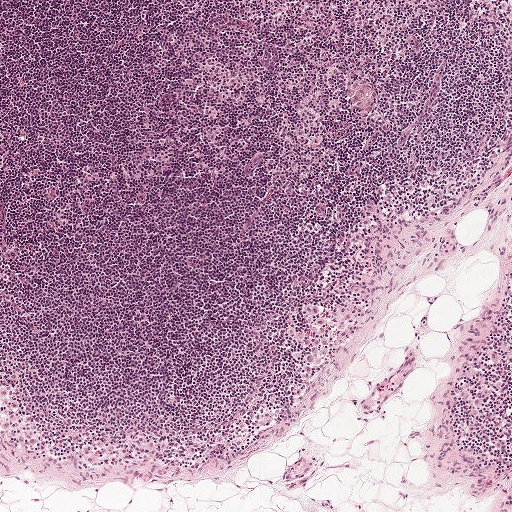
H&E-stained section of a sentinel lymph node (breast cancer), from a whole-slide image, viewed at about 5×: the field is about 1 mm across.